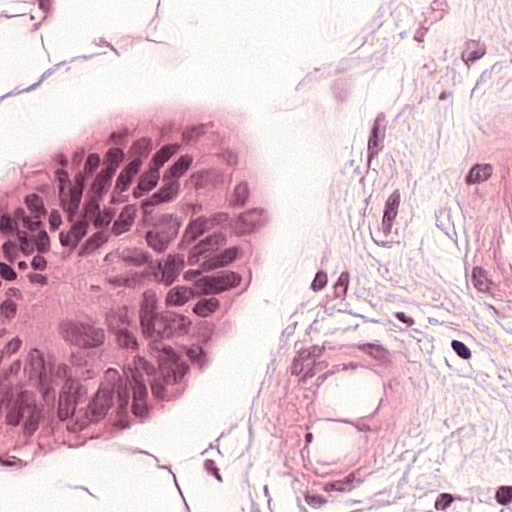
Lymph node section stained with H&E, from a whole-slide image of a breast-cancer sentinel node. Magnification about 40×, about 0.12 mm across the frame.
This field holds annotated metastatic tumour.
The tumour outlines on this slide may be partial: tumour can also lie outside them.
The outlined metastatic tumour's edge, as a closed clockwise path of 11 points: (200, 117), (269, 164), (274, 220), (257, 317), (225, 395), (178, 449), (135, 477), (25, 482), (0, 470), (0, 205), (128, 136).
About 30% of the image area is annotated as tumour.